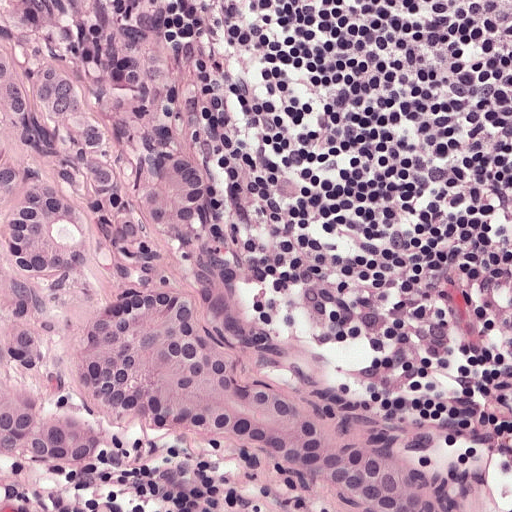
Lymph node section stained with H&E, from a whole-slide image of a breast-cancer sentinel node. Magnification about 20×, about 0.25 mm across the frame.
Outlines of two tumour regions, largest first (closed clockwise paths, crop pixels): region 1: (147, 288), (210, 318), (279, 400), (379, 446), (429, 495), (418, 511), (371, 511), (250, 448), (146, 424), (110, 430), (108, 443), (80, 463), (48, 468), (0, 457), (0, 374), (24, 381), (50, 417), (76, 408), (64, 346), (82, 316), (112, 296); region 2: (0, 0), (43, 0), (62, 68), (122, 158), (192, 158), (204, 191), (152, 228), (156, 264), (127, 284), (97, 272), (94, 240), (60, 294), (58, 331), (44, 363), (18, 373), (5, 352), (16, 282), (0, 255).
The annotated tumour makes up about 30% of the crop.